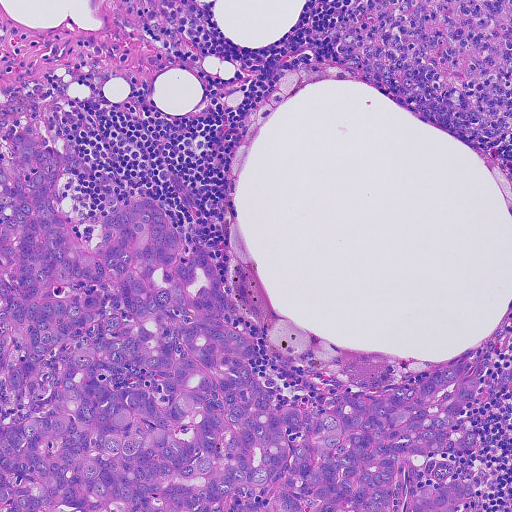
Lymph node section stained with H&E, from a whole-slide image of a breast-cancer sentinel node. Magnification about 10×, about 0.46 mm across the frame.
One metastatic tumour region; its boundary, reduced to 14 corners and listed clockwise: (9, 140), (58, 158), (80, 238), (106, 184), (122, 205), (151, 197), (180, 254), (216, 268), (278, 410), (479, 373), (430, 476), (478, 475), (480, 508), (0, 511).
Tumour covers about 40% of the frame.